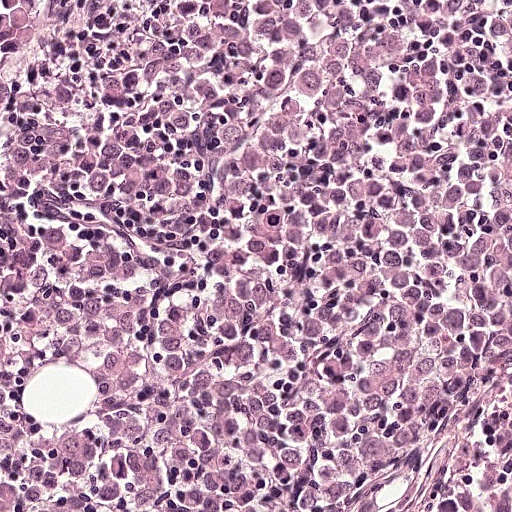
A 0.25-mm field of an H&E-stained sentinel lymph node from a breast-cancer patient (whole-slide image), shown at about 20×.
Metastatic tumour is annotated in this field.
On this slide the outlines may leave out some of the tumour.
The outlined metastatic tumour's edge, as a closed clockwise path of 10 points: (376, 69), (392, 80), (511, 74), (511, 405), (446, 506), (0, 511), (3, 260), (67, 230), (244, 206), (294, 164).
About 65% of the image area is annotated as tumour.